H&E-stained section of a sentinel lymph node (breast cancer), from a whole-slide image, viewed at about 20×: the field is about 0.23 mm across.
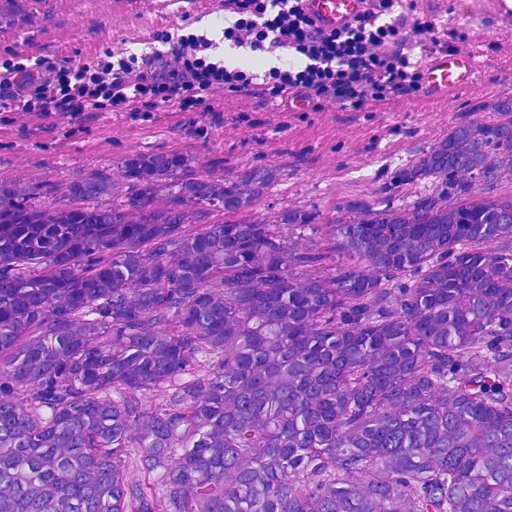
The outlined metastatic tumour's edge, as a closed clockwise path of 6 points: (510, 84), (511, 511), (0, 511), (0, 151), (75, 156), (335, 140).
About 75% of the image area is annotated as tumour.